Question: 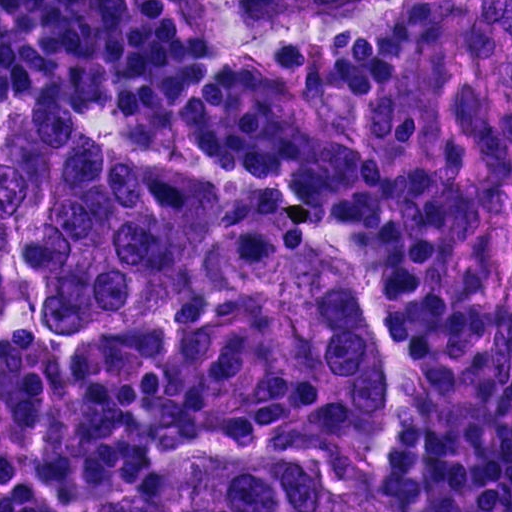
About what magnification does this crop show?

Choices:
 (A) about 2.5×
 (B) about 5×
 (C) about 20×
 (D) about 40×
 (E) about 10×

Answer: (D) about 40×
This is a crop of a whole-slide image: an H&E-stained breast-cancer sentinel lymph node section at roughly 40× magnification (the crop spans about 0.12 mm).
Outlines of three tumour regions, largest first (closed clockwise paths, crop pixels): region 1: (26, 98), (88, 99), (98, 135), (287, 200), (343, 235), (401, 349), (400, 511), (113, 511), (163, 422), (166, 362), (110, 337), (51, 347), (0, 340), (0, 113); region 2: (224, 0), (397, 0), (396, 6), (341, 41), (273, 49), (219, 47); region 3: (511, 36), (511, 96), (504, 49).
The annotated tumour makes up about 45% of the crop.
Question: 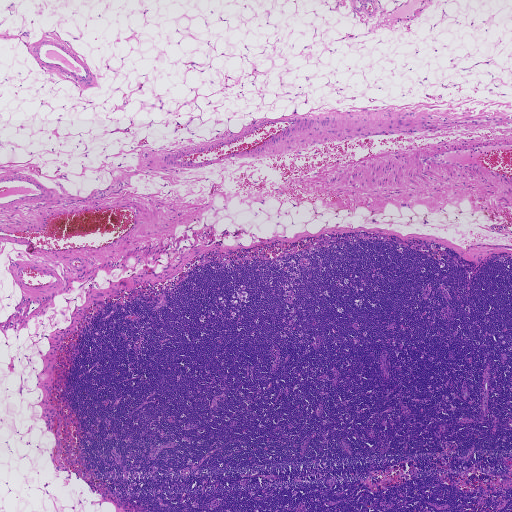
About what magnification does this crop show?

Choices:
 (A) about 2.5×
 (B) about 10×
 (C) about 40×
 (D) about 20×
 (E) about 5×

Answer: (A) about 2.5×
This is a crop of a whole-slide image: an H&E-stained breast-cancer sentinel lymph node section at roughly 2.5× magnification (the crop spans about 1.9 mm).
Metastatic tumour outline, simplified to 14 points and listed clockwise in crop pixels (x, y): (245, 291), (248, 294), (246, 298), (248, 299), (248, 301), (247, 302), (241, 301), (238, 298), (233, 298), (232, 296), (233, 294), (237, 296), (236, 294), (237, 292).
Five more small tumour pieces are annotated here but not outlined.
Under 5% of this field is tumour.
Question: 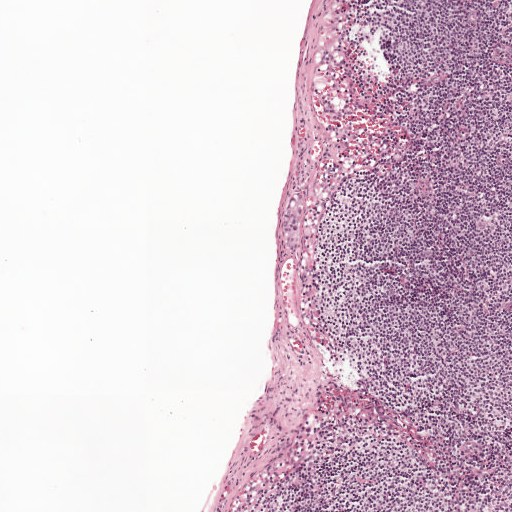
About what magnification does this crop show?

Choices:
 (A) about 10×
 (B) about 5×
 (C) about 40×
 (D) about 20×
 (E) about 2.5×

Answer: (B) about 5×
A 1-mm field of an H&E-stained sentinel lymph node from a breast-cancer patient (whole-slide image), shown at about 5×.
Metastatic tumour outline, simplified to 9 points and listed clockwise in crop pixels (x, y): (298, 191), (303, 197), (305, 222), (299, 246), (292, 254), (285, 249), (282, 237), (284, 212), (289, 200).
Under 5% of the image area is annotated as tumour.
Question: 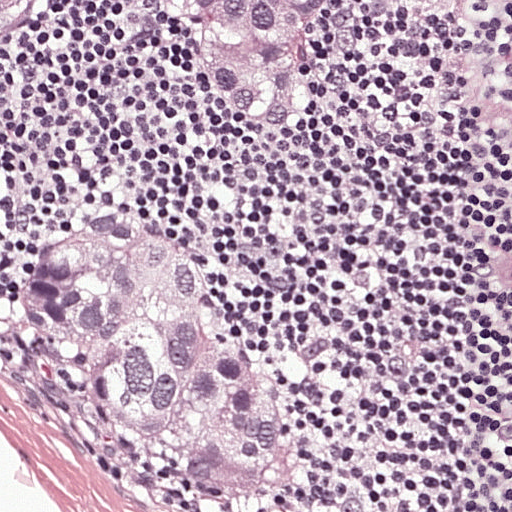
About what magnification does this crop show?

Choices:
 (A) about 20×
 (B) about 40×
 (C) about 2.5×
 (D) about 5×
 (E) about 10×

Answer: (A) about 20×
Lymph node section stained with H&E, from a whole-slide image of a breast-cancer sentinel node. Magnification about 20×, about 0.25 mm across the frame.
Four metastatic tumour regions, each outlined as a closed clockwise path in crop pixels (x, y), largest first: region 1: (96, 208), (178, 221), (217, 254), (278, 375), (298, 428), (301, 488), (281, 506), (236, 494), (120, 440), (6, 354), (0, 262), (22, 238); region 2: (124, 0), (328, 0), (310, 28), (307, 113), (290, 142), (266, 151), (240, 150), (216, 136), (199, 112), (182, 56), (166, 34); region 3: (0, 0), (48, 0), (32, 34), (7, 58), (0, 60); region 4: (511, 247), (511, 297), (508, 297), (482, 282), (480, 260).
Tumour covers about 30% of the frame.